A 1.9-mm field of an H&E-stained sentinel lymph node from a breast-cancer patient (whole-slide image), shown at about 2.5×.
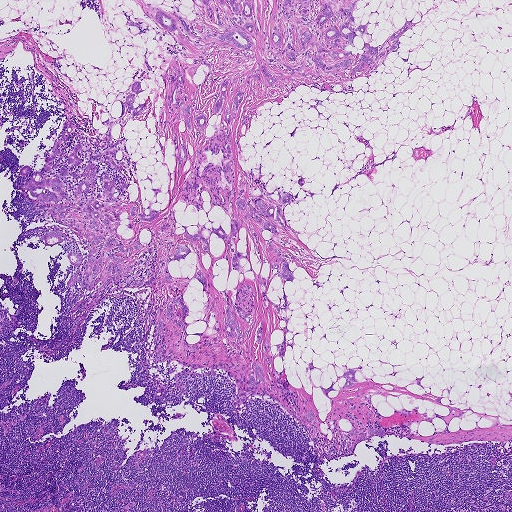
Eight metastatic tumour regions, each outlined as a closed clockwise path in crop pixels (x, y), largest first: region 1: (362, 0), (352, 14), (356, 25), (369, 20), (367, 31), (373, 33), (371, 36), (357, 31), (356, 47), (346, 48), (355, 54), (361, 54), (364, 40), (370, 46), (380, 45), (402, 26), (405, 17), (409, 21), (414, 17), (412, 22), (416, 23), (400, 37), (396, 52), (371, 68), (349, 75), (357, 64), (330, 71), (315, 64), (304, 75), (269, 84), (260, 71), (264, 64), (271, 73), (284, 70), (272, 58), (276, 50), (271, 36), (282, 3); region 2: (200, 0), (253, 0), (253, 16), (243, 18), (253, 24), (253, 32), (248, 34), (253, 43), (250, 49), (203, 37), (188, 44), (162, 27), (151, 9), (155, 7), (172, 17), (181, 34), (191, 39), (202, 35), (205, 27), (219, 34), (226, 33), (212, 23); region 3: (348, 413), (351, 415), (354, 419), (360, 420), (359, 422), (356, 425), (356, 427), (358, 428), (362, 426), (363, 428), (358, 434), (366, 433), (369, 429), (372, 428), (378, 430), (381, 428), (383, 429), (384, 431), (384, 434), (383, 436), (380, 437), (377, 435), (374, 436), (370, 439), (369, 442), (367, 440), (357, 443), (355, 442), (353, 438), (350, 435), (348, 432), (352, 429), (352, 427), (350, 421), (349, 420); region 4: (137, 81), (140, 81), (142, 89), (145, 90), (144, 91), (138, 93), (134, 98), (133, 104), (135, 108), (142, 103), (145, 102), (145, 105), (143, 111), (141, 113), (133, 117), (128, 113), (127, 111), (127, 105), (125, 99), (126, 96), (128, 94), (134, 93), (130, 89), (131, 86), (132, 84); region 5: (348, 368), (358, 370), (357, 371), (354, 375), (354, 377), (356, 378), (358, 381), (354, 384), (352, 386), (350, 387), (348, 387), (340, 390), (344, 384), (346, 380), (345, 378), (343, 378), (341, 378), (334, 384), (333, 386), (333, 388), (334, 389), (339, 391), (337, 391), (333, 390), (329, 391), (328, 393), (328, 396), (329, 397), (325, 395), (319, 386), (325, 388), (329, 387), (331, 385), (332, 381), (335, 382), (336, 380), (336, 376), (342, 375), (344, 372), (348, 371); region 6: (239, 91), (242, 91), (244, 93), (243, 99), (237, 109), (233, 124), (230, 119), (229, 125), (223, 116), (227, 101), (231, 112), (234, 95); region 7: (186, 95), (190, 103), (190, 106), (190, 122), (191, 127), (190, 129), (188, 128), (185, 123), (186, 115), (183, 114), (179, 119), (173, 121), (176, 115), (179, 103), (183, 99), (184, 96); region 8: (226, 78), (228, 79), (228, 82), (225, 93), (224, 102), (222, 108), (218, 112), (215, 112), (213, 111), (213, 105), (216, 99), (220, 95), (219, 88), (220, 85), (223, 80).
Two more tumour regions are annotated: one covers about 5% of the frame and lies mostly in its top left; one covers about 5% of the frame and lies around its centre.
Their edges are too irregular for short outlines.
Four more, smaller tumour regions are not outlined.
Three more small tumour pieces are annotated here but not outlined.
Tumour covers about 10% of the frame.